Question: 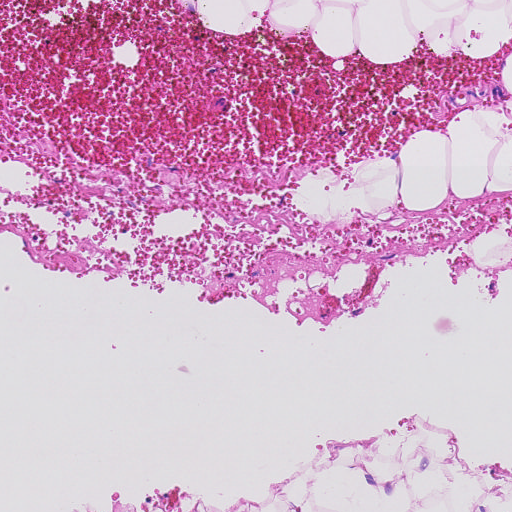
Which magnification is this H&E lymph node field most likely shown at?

Choices:
 (A) about 5×
 (B) about 2.5×
 (C) about 20×
 (D) about 10×
 (E) about 40×

Answer: (D) about 10×
H&E-stained section of a sentinel lymph node (breast cancer), from a whole-slide image, viewed at about 10×: the field is about 0.46 mm across.